A 1.9-mm field of an H&E-stained sentinel lymph node from a breast-cancer patient (whole-slide image), shown at about 2.5×.
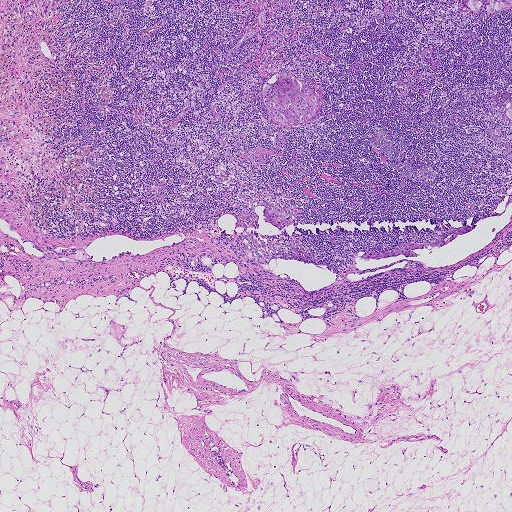
Boundaries of five metastatic tumour regions, simplified and listed clockwise, largest first: region 1: (282, 73), (294, 75), (301, 85), (310, 87), (315, 91), (319, 102), (317, 115), (308, 124), (302, 126), (276, 123), (271, 118), (261, 94), (262, 87), (270, 78); region 2: (465, 224), (475, 225), (474, 229), (470, 232), (458, 235), (455, 238), (441, 248), (437, 246), (430, 250), (424, 247), (420, 250), (412, 250), (416, 253), (420, 254), (416, 256), (408, 257), (400, 254), (383, 258), (366, 259), (362, 258), (360, 255), (367, 251), (384, 252), (404, 243), (421, 244), (426, 243), (438, 239); region 3: (490, 0), (508, 0), (510, 2), (508, 7), (491, 14), (486, 6); region 4: (464, 0), (483, 0), (482, 6), (474, 11), (468, 8), (464, 3); region 5: (511, 97), (511, 120), (508, 118), (506, 115), (504, 111), (504, 106), (506, 102).
Under 5% of the image area is annotated as tumour.